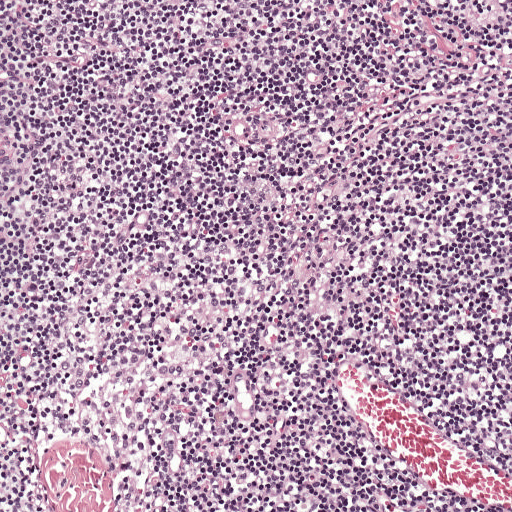
H&E-stained section of a sentinel lymph node (breast cancer), from a whole-slide image, viewed at about 10×: the field is about 0.5 mm across.